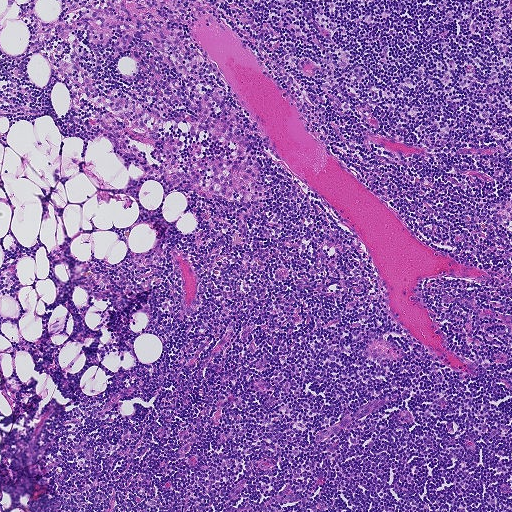
This is a crop of a whole-slide image: an H&E-stained breast-cancer sentinel lymph node section at roughly 5× magnification (the crop spans about 0.93 mm).
Question: Does this lymph node field contain metastatic tumour?
Answer: No. No metastatic tumour is outlined in this field.